Question: 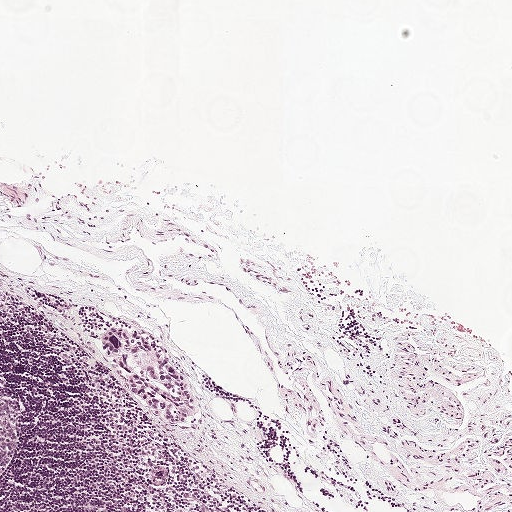
H&E-stained section of a sentinel lymph node (breast cancer), from a whole-slide image, viewed at about 5×: the field is about 1 mm across.
Estimate the proportion of this field that is metastatic tumour.

Choices:
 (A) about 5% or less
 (B) about 25% to 45%
 (C) about 10% to 20%
 (D) about 50% or more
 (E) none: no tumour is outlined

Answer: (A) about 5% or less
Under 5% of the field is tumour.
Metastatic tumour outline, simplified to 17 points and listed clockwise in crop pixels (x, y): (110, 326), (118, 327), (148, 339), (167, 355), (176, 370), (186, 376), (196, 407), (193, 423), (186, 427), (177, 427), (164, 422), (148, 410), (135, 395), (124, 374), (114, 366), (100, 341), (100, 336).